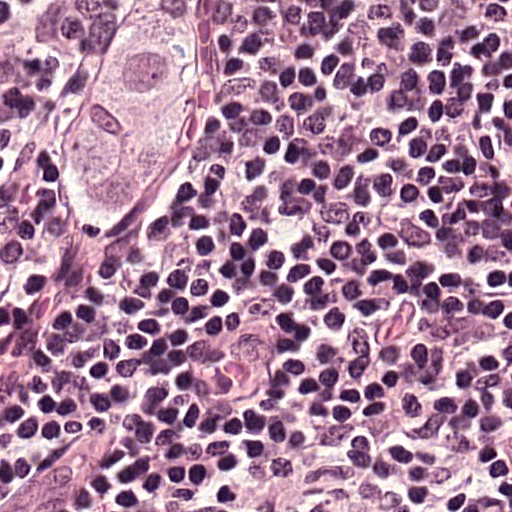
This is a crop of a whole-slide image: an H&E-stained breast-cancer sentinel lymph node section at roughly 40× magnification (the crop spans about 0.12 mm).
The outlined metastatic tumour's edge, as a closed clockwise path of 14 points: (168, 0), (210, 12), (225, 49), (225, 78), (212, 128), (184, 181), (147, 223), (110, 245), (65, 231), (47, 204), (44, 170), (99, 28), (110, 12), (131, 2).
Tumour covers about 10% of the frame.